Question: 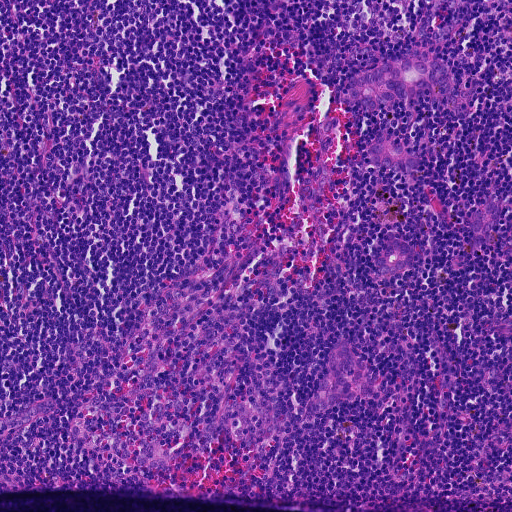
About what magnification does this crop show?

Choices:
 (A) about 5×
 (B) about 20×
 (C) about 40×
 (D) about 10×
 (E) about 2.5×

Answer: (D) about 10×
H&E-stained section of a sentinel lymph node (breast cancer), from a whole-slide image, viewed at about 10×: the field is about 0.46 mm across.
Outlines of five tumour regions, largest first (closed clockwise paths, crop pixels): region 1: (411, 50), (422, 50), (448, 68), (454, 89), (465, 108), (458, 114), (436, 103), (429, 94), (416, 93), (377, 109), (366, 110), (354, 106), (347, 97), (346, 87), (350, 77), (380, 62), (394, 62), (404, 58); region 2: (339, 344), (350, 344), (377, 368), (380, 389), (388, 395), (380, 402), (346, 400), (328, 412), (318, 414), (307, 413), (312, 392), (327, 372), (329, 350); region 3: (388, 227), (414, 246), (416, 257), (412, 266), (394, 278), (384, 278), (376, 269), (374, 258), (385, 247), (383, 237); region 4: (386, 140), (397, 141), (414, 154), (420, 164), (413, 171), (402, 172), (382, 167), (365, 153), (367, 148), (375, 142); region 5: (488, 199), (499, 200), (498, 234), (492, 243), (483, 249), (472, 249), (468, 228), (470, 217).
Tumour covers about 5% of the frame.